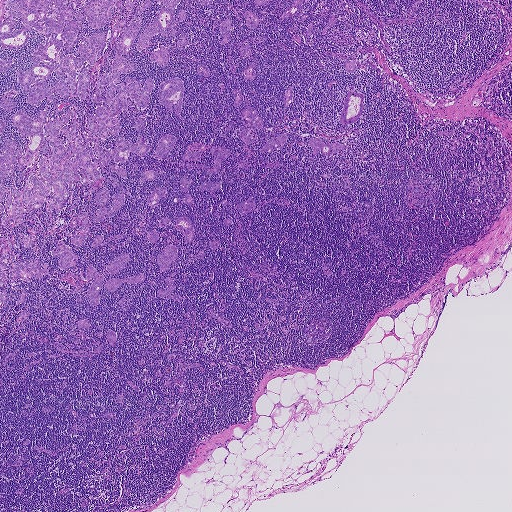
This is a crop of a whole-slide image: an H&E-stained breast-cancer sentinel lymph node section at roughly 2.5× magnification (the crop spans about 1.9 mm).
Question: Show where the tumour is in this image.
Answer: Boundaries of eight metastatic tumour regions, simplified and listed clockwise, largest first: region 1: (121, 0), (102, 27), (90, 27), (85, 9), (83, 22), (73, 19), (84, 24), (77, 33), (84, 33), (70, 51), (53, 44), (47, 50), (58, 62), (69, 55), (80, 57), (82, 36), (104, 34), (101, 58), (74, 69), (89, 73), (85, 98), (56, 91), (52, 100), (45, 96), (38, 106), (27, 104), (16, 71), (34, 63), (37, 43), (45, 43), (44, 29), (40, 36), (33, 27), (19, 48), (1, 47), (7, 1); region 2: (155, 0), (179, 0), (174, 14), (176, 35), (172, 37), (169, 31), (165, 35), (155, 35), (152, 38), (150, 45), (143, 50), (138, 51), (136, 46), (136, 38), (151, 23), (164, 4), (161, 5); region 3: (0, 259), (2, 262), (11, 264), (37, 259), (40, 263), (46, 262), (49, 265), (47, 273), (44, 275), (42, 274), (40, 279), (32, 277), (30, 281), (27, 282), (19, 278), (12, 280), (9, 278), (9, 270), (2, 269), (6, 272), (6, 278), (4, 280), (6, 281), (6, 284), (1, 286); region 4: (175, 77), (180, 78), (183, 85), (180, 117), (160, 103), (158, 98), (159, 85), (163, 81); region 5: (351, 90), (363, 94), (361, 113), (357, 120), (345, 123), (339, 123), (347, 92); region 6: (89, 265), (92, 265), (97, 272), (103, 276), (102, 284), (99, 292), (100, 303), (96, 305), (90, 305), (84, 295), (93, 282), (94, 279), (91, 278), (86, 280), (84, 278), (84, 272), (87, 267); region 7: (60, 243), (65, 245), (71, 250), (72, 253), (76, 256), (74, 266), (66, 268), (61, 268), (58, 266), (58, 261), (59, 259), (59, 256), (53, 257), (52, 255), (56, 247); region 8: (114, 193), (120, 193), (124, 196), (124, 201), (114, 215), (109, 217), (105, 215), (104, 220), (102, 222), (94, 222), (92, 220), (93, 218), (98, 216), (96, 214), (98, 209), (109, 207).
One more annotated tumour region covers about 5% of the frame and lies mostly in its top left.
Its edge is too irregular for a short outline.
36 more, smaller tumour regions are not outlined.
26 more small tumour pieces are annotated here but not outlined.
The annotated tumour makes up about 15% of the crop.